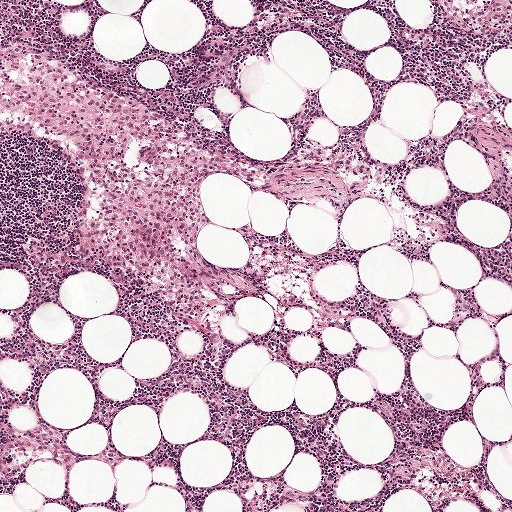
This is a crop of a whole-slide image: an H&E-stained breast-cancer sentinel lymph node section at roughly 5× magnification (the crop spans about 1 mm).
Question: Is there metastatic carcinoma in this field?
Answer: No: no metastatic tumour is outlined anywhere in this field.